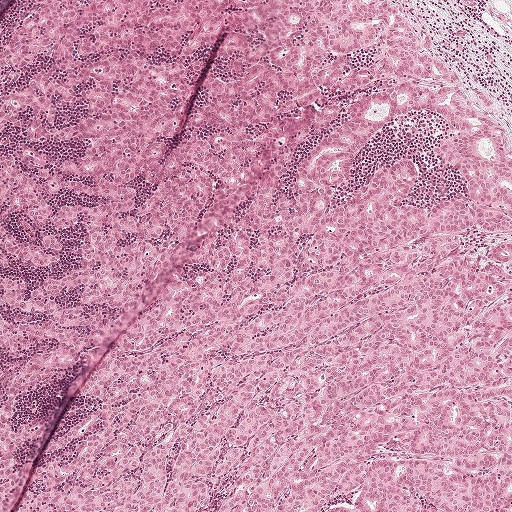
This is a crop of a whole-slide image: an H&E-stained breast-cancer sentinel lymph node section at roughly 5× magnification (the crop spans about 1 mm).
Metastatic tumour is annotated in this field.
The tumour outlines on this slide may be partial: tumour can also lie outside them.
The outlined metastatic tumour's edge, as a closed clockwise path of 24 points: (438, 80), (500, 116), (511, 137), (511, 511), (20, 511), (86, 397), (147, 320), (213, 263), (242, 207), (284, 180), (351, 196), (379, 166), (410, 160), (418, 172), (406, 203), (466, 197), (439, 152), (446, 124), (435, 112), (379, 132), (338, 184), (297, 172), (308, 148), (381, 86).
The annotated tumour makes up about 50% of the crop.